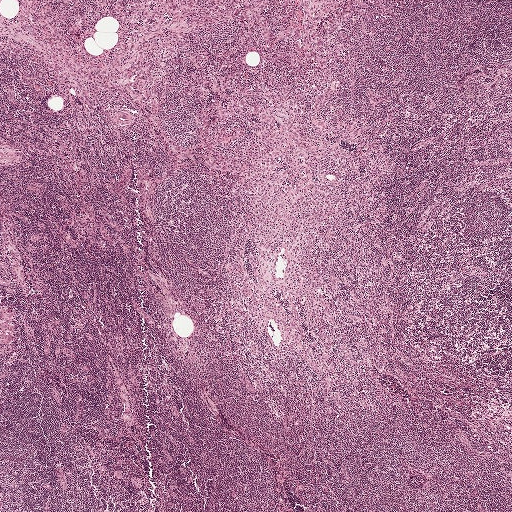
This is a crop of a whole-slide image: an H&E-stained breast-cancer sentinel lymph node section at roughly 2.5× magnification (the crop spans about 2.0 mm).
Metastatic tumour is annotated in this field.
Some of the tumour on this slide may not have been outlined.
Metastatic tumour outline, simplified to 10 points and listed clockwise in crop pixels (x, y): (11, 307), (15, 311), (13, 320), (15, 326), (13, 332), (14, 342), (11, 351), (4, 354), (0, 354), (0, 309).
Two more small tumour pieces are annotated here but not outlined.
The annotated tumour makes up under 5% of the crop.